Image:
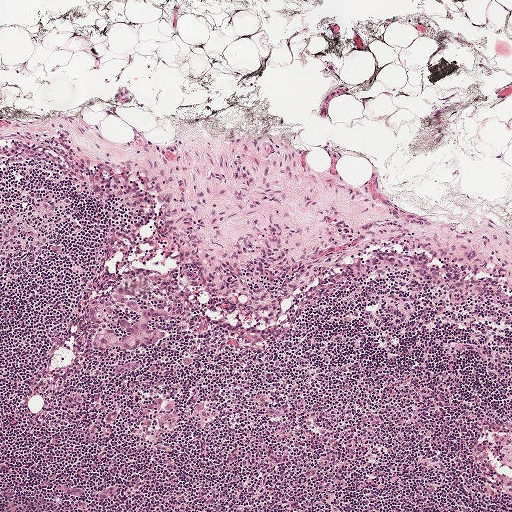
A 1-mm field of an H&E-stained sentinel lymph node from a breast-cancer patient (whole-slide image), shown at about 5×.
Question:
Where is the metastatic tumour in this field? Give each region's outline as (x, y) pixel points.
Answer:
Metastatic tumour outline, simplified to 20 points and listed clockwise in crop pixels (x, y): (136, 285), (141, 304), (154, 305), (173, 314), (167, 318), (160, 315), (153, 317), (155, 326), (169, 329), (169, 335), (158, 344), (136, 348), (120, 346), (104, 348), (93, 344), (95, 326), (86, 307), (102, 295), (111, 295), (119, 286).
Tumour covers under 5% of the frame.

Image:
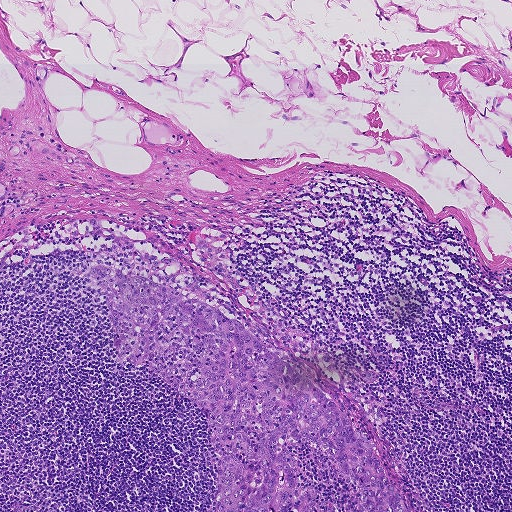
This is a crop of a whole-slide image: an H&E-stained breast-cancer sentinel lymph node section at roughly 5× magnification (the crop spans about 0.93 mm).
Question:
Where is the metastatic tumour in this field? Give each region's outline as (x, y) pixel points.
Answer:
The outlined metastatic tumour's edge, as a closed clockwise path of 12 points: (104, 262), (229, 310), (371, 434), (409, 511), (212, 511), (219, 458), (201, 411), (153, 373), (119, 361), (105, 296), (86, 279), (85, 267).
About 15% of the image area is annotated as tumour.

Image:
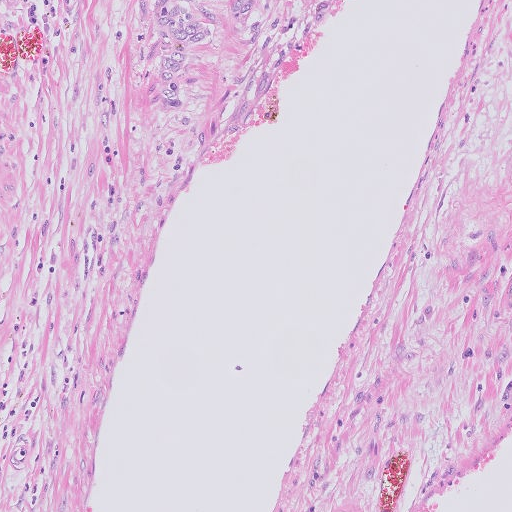
Lymph node section stained with H&E, from a whole-slide image of a breast-cancer sentinel node. Magnification about 10×, about 0.51 mm across the frame.
Question:
Where is the metastatic tumour in this field? Give each region's outline as (x, y) pixel points.
Answer:
One metastatic tumour region; its boundary, reduced to 6 corners and listed clockwise: (0, 0), (230, 0), (138, 170), (72, 229), (44, 315), (0, 390).
Tumour covers about 15% of the frame.

Image:
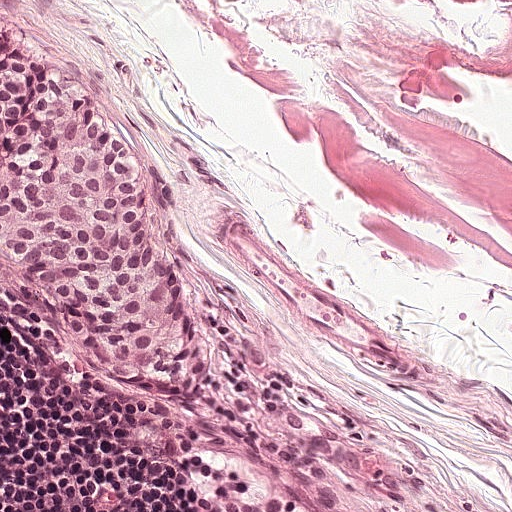
H&E-stained section of a sentinel lymph node (breast cancer), from a whole-slide image, viewed at about 20×: the field is about 0.25 mm across.
Question:
Where is the metastatic tumour in this field? Give each region's outline as (x, y) pixel points.
Answer:
The outlined metastatic tumour's edge, as a closed clockwise path of 11 points: (0, 25), (80, 90), (135, 150), (174, 266), (198, 299), (211, 412), (199, 421), (168, 421), (106, 397), (40, 296), (2, 264).
About 20% of this field is tumour.